A 0.23-mm field of an H&E-stained sentinel lymph node from a breast-cancer patient (whole-slide image), shown at about 20×.
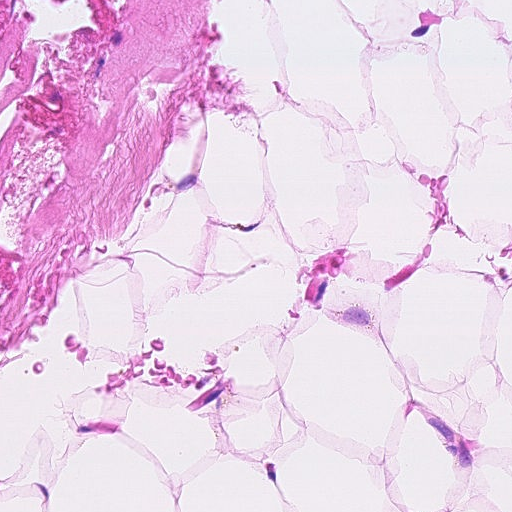
Question: Is any metastatic breast cancer visible in this crop?
Answer: No. No metastatic tumour is outlined in this field.